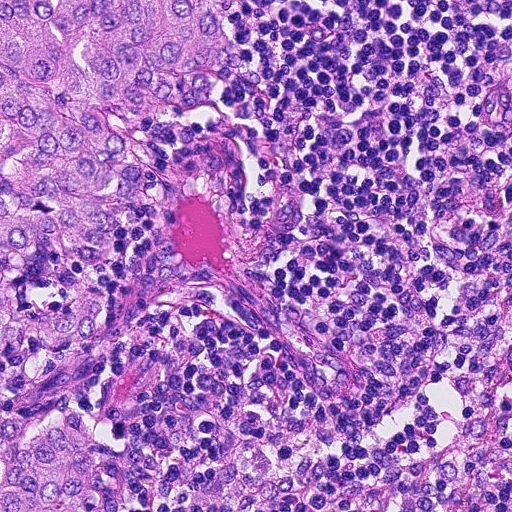
This is a crop of a whole-slide image: an H&E-stained breast-cancer sentinel lymph node section at roughly 20× magnification (the crop spans about 0.23 mm).
This field holds annotated metastatic tumour.
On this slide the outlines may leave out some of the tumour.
Boundaries of two metastatic tumour regions, simplified and listed clockwise, largest first: region 1: (0, 0), (219, 0), (232, 53), (210, 100), (164, 116), (151, 166), (104, 230), (54, 240), (26, 277), (25, 304), (74, 295), (99, 302), (106, 327), (88, 346), (16, 336), (0, 358); region 2: (70, 406), (90, 422), (120, 464), (122, 511), (0, 511), (0, 418), (45, 419).
The annotated tumour makes up about 25% of the crop.